A 0.5-mm field of an H&E-stained sentinel lymph node from a breast-cancer patient (whole-slide image), shown at about 10×.
Image:
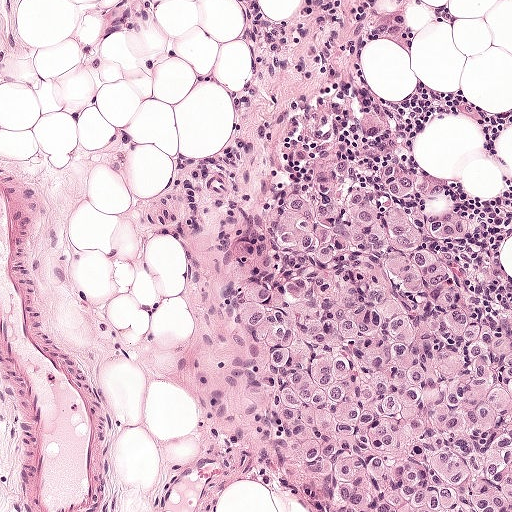
Question:
Does this lymph node field contain metastatic tumour?
Answer:
Yes.
Tumour region outline (a closed clockwise path, crop pixels): (337, 89), (410, 111), (417, 168), (452, 198), (487, 268), (511, 289), (511, 511), (293, 511), (222, 429), (190, 364), (194, 313), (262, 134), (296, 103).
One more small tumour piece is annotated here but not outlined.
The annotated tumour makes up about 40% of the crop.